This is a crop of a whole-slide image: an H&E-stained breast-cancer sentinel lymph node section at roughly 5× magnification (the crop spans about 1 mm).
Question: 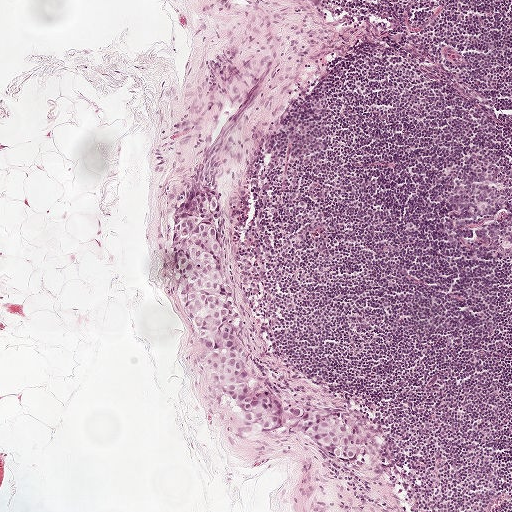
Estimate the proportion of this field that is metastatic tumour.

Choices:
 (A) about 5% or less
 (B) about 50% or more
 (C) about 10% to 20%
 (D) none: no tumour is outlined
 (E) about 25% to 45%

Answer: (A) about 5% or less
About 5% of the field is tumour.
Metastatic tumour outline, simplified to 20 points and listed clockwise in crop pixels (x, y): (193, 189), (221, 193), (217, 204), (228, 221), (232, 298), (266, 375), (286, 400), (337, 415), (368, 436), (370, 455), (360, 468), (345, 469), (321, 444), (283, 438), (226, 412), (213, 399), (203, 347), (179, 315), (173, 268), (176, 217).